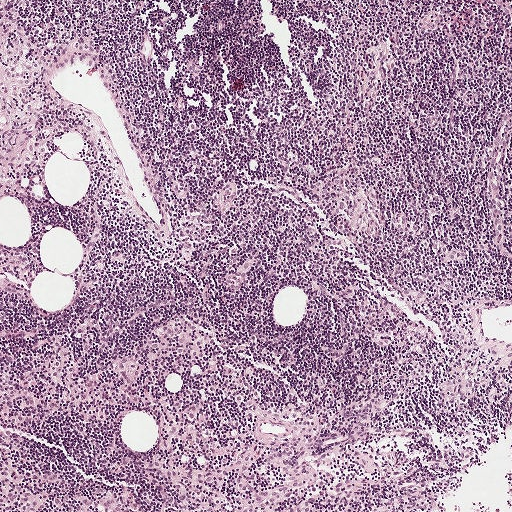
H&E-stained section of a sentinel lymph node (breast cancer), from a whole-slide image, viewed at about 5×: the field is about 1 mm across.